Question: 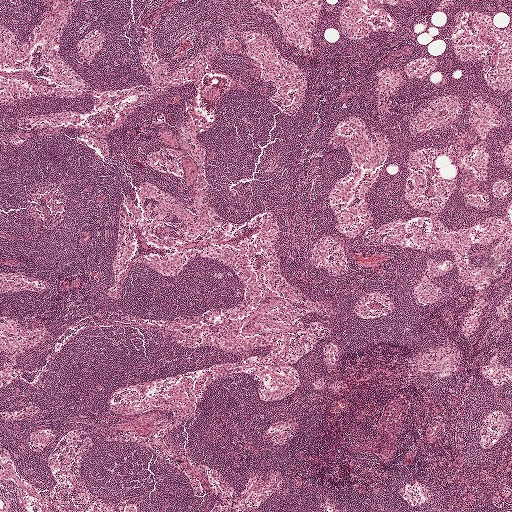
Which magnification is this H&E lymph node field most likely shown at?

Choices:
 (A) about 20×
 (B) about 5×
 (C) about 10×
 (D) about 2.5×
 (E) about 40×

Answer: (D) about 2.5×
H&E-stained section of a sentinel lymph node (breast cancer), from a whole-slide image, viewed at about 2.5×: the field is about 2.0 mm across.